Question: 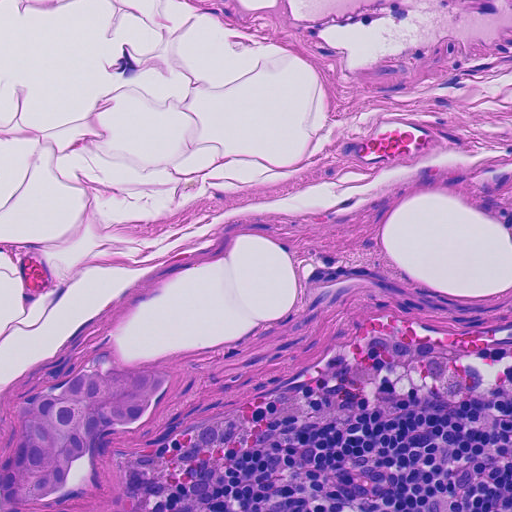
H&E-stained section of a sentinel lymph node (breast cancer), from a whole-slide image, viewed at about 20×: the field is about 0.23 mm across.
What fraction of the image area is metastatic tumour?

Choices:
 (A) about 5% or less
 (B) about 25% to 45%
 (C) none: no tumour is outlined
 (D) about 50% or more
 (E) about 10% to 20%

Answer: (A) about 5% or less
About 5% of the field is tumour.
The outlined metastatic tumour's edge, as a closed clockwise path of 16 points: (122, 364), (174, 372), (169, 391), (155, 398), (148, 419), (133, 429), (116, 429), (99, 441), (62, 490), (15, 507), (0, 505), (0, 449), (12, 422), (13, 396), (67, 382), (79, 372).
Question: 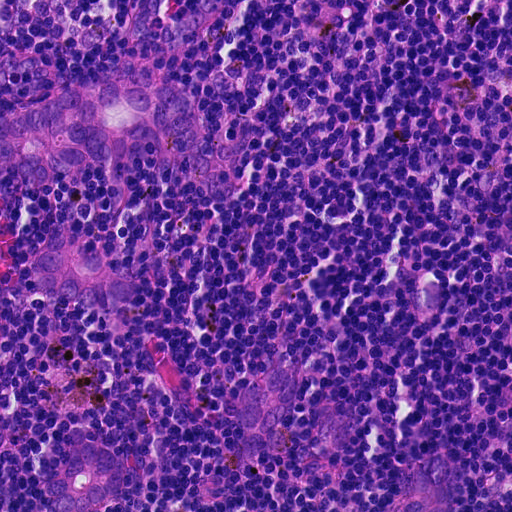
Lymph node section stained with H&E, from a whole-slide image of a breast-cancer sentinel node. Magnification about 20×, about 0.23 mm across the frame.
What fraction of the image area is metastatic tumour?

Choices:
 (A) about 50% or more
 (B) about 5% or less
 (C) about 10% to 20%
 (D) none: no tumour is outlined
 (E) about 25% to 45%

Answer: (C) about 10% to 20%
About 15% of the field is tumour.
Boundaries of five metastatic tumour regions, simplified and listed clockwise, largest first: region 1: (118, 63), (141, 63), (192, 100), (204, 142), (226, 180), (211, 193), (168, 170), (154, 152), (128, 150), (50, 182), (28, 184), (0, 170), (0, 116), (55, 88), (84, 88), (104, 79); region 2: (72, 418), (105, 446), (124, 457), (128, 478), (120, 497), (99, 511), (56, 511), (47, 502), (45, 480), (66, 458), (62, 438); region 3: (68, 244), (90, 246), (109, 257), (125, 273), (137, 292), (122, 306), (101, 309), (60, 298), (41, 286), (26, 270), (30, 260), (46, 248); region 4: (272, 362), (294, 364), (292, 432), (279, 450), (262, 462), (240, 462), (234, 442), (232, 420), (236, 398), (256, 376); region 5: (442, 454), (450, 473), (450, 511), (383, 511), (388, 504), (400, 494), (420, 456).
Question: 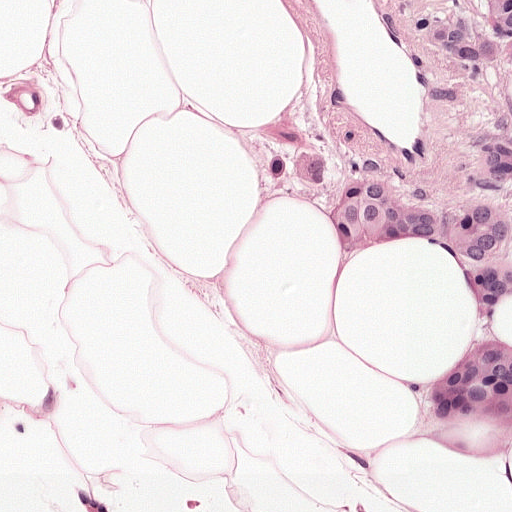
This is a crop of a whole-slide image: an H&E-stained breast-cancer sentinel lymph node section at roughly 20× magnification (the crop spans about 0.25 mm).
What fraction of the image area is metastatic tumour?

Choices:
 (A) about 50% or more
 (B) about 10% to 20%
 (C) about 25% to 45%
 (D) none: no tumour is outlined
 (E) about 5% or less

Answer: (B) about 10% to 20%
About 10% of the field is tumour.
Boundaries of two metastatic tumour regions, simplified and listed clockwise, largest first: region 1: (511, 135), (506, 259), (511, 278), (498, 298), (498, 334), (511, 345), (511, 427), (490, 429), (451, 424), (426, 395), (464, 355), (484, 316), (466, 274), (478, 262), (426, 242), (362, 250), (344, 262), (294, 156), (320, 150), (346, 175), (408, 194), (462, 197), (474, 164); region 2: (467, 0), (511, 0), (511, 74), (474, 63), (442, 46), (424, 24), (471, 11).
Question: 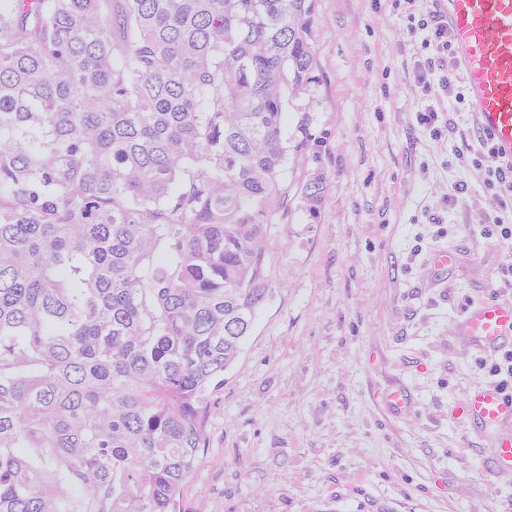
A 0.26-mm field of an H&E-stained sentinel lymph node from a breast-cancer patient (whole-slide image), shown at about 20×.
What fraction of the image area is metastatic tumour?

Choices:
 (A) about 10% to 20%
 (B) about 50% or more
 (C) none: no tumour is outlined
 (D) about 5% or less
 (E) about 25% to 45%

Answer: (B) about 50% or more
About 55% of the field is tumour.
Two metastatic tumour regions, each outlined as a closed clockwise path in crop pixels (x, y), largest first: region 1: (0, 0), (315, 0), (326, 196), (268, 328), (210, 407), (169, 511), (0, 511); region 2: (345, 502), (396, 506), (409, 511), (241, 511), (254, 509), (292, 506).